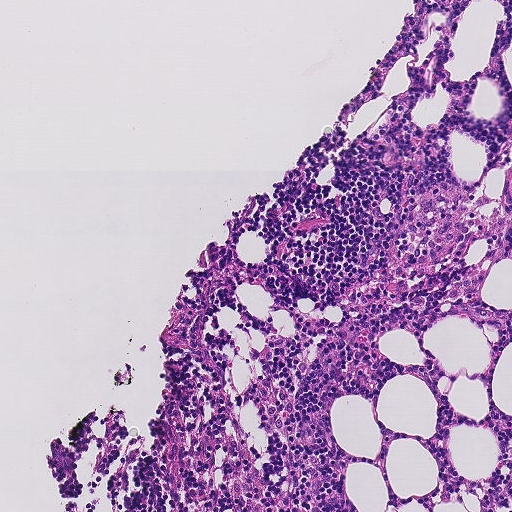
This is a crop of a whole-slide image: an H&E-stained breast-cancer sentinel lymph node section at roughly 10× magnification (the crop spans about 0.46 mm).
Question: Is any metastatic breast cancer visible in this crop?
Answer: No, this field holds no outlined metastasis.